This is a crop of a whole-slide image: an H&E-stained breast-cancer sentinel lymph node section at roughly 40× magnification (the crop spans about 0.12 mm).
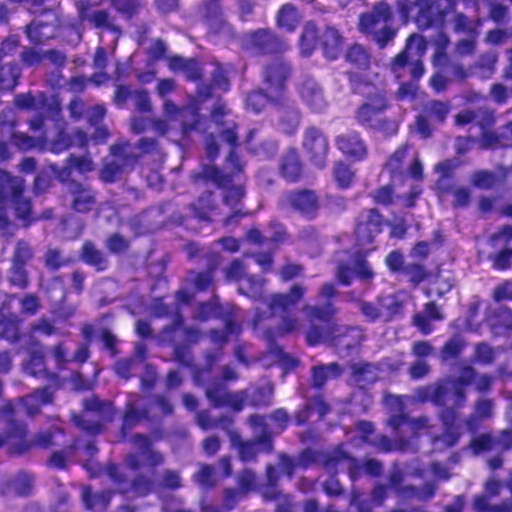
Outlines of two tumour regions, largest first (closed clockwise paths, crop pixels): region 1: (143, 0), (309, 0), (366, 29), (397, 94), (402, 130), (341, 264), (306, 274), (285, 223), (238, 166), (233, 55), (195, 49), (164, 33); region 2: (0, 464), (48, 464), (85, 488), (96, 511), (0, 511).
About 15% of the image area is annotated as tumour.